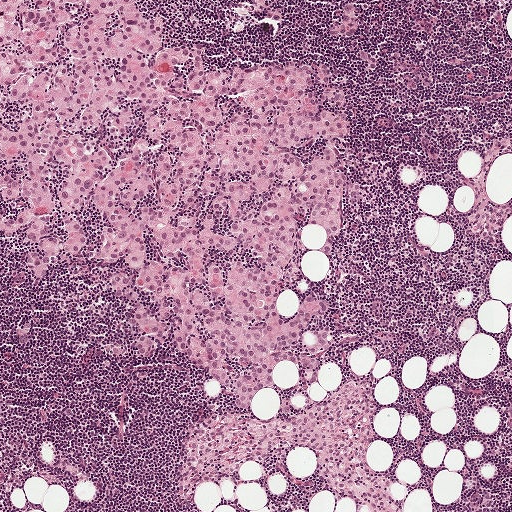
This is a crop of a whole-slide image: an H&E-stained breast-cancer sentinel lymph node section at roughly 5× magnification (the crop spans about 1 mm).
Question: Which parts of this field are metastatic tumour? Answer with the outline of each region, in pixels.
Answer: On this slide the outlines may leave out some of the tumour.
Outlines of four tumour regions, largest first (closed clockwise paths, crop pixels): region 1: (0, 0), (133, 0), (158, 51), (328, 64), (345, 94), (365, 192), (284, 275), (330, 303), (330, 348), (292, 348), (309, 386), (279, 361), (237, 407), (175, 313), (139, 354), (109, 277), (139, 268), (88, 257), (90, 200), (43, 276), (27, 224), (3, 238); region 2: (348, 3), (353, 4), (357, 18), (357, 31), (350, 37), (337, 37), (326, 33), (330, 24), (339, 20), (345, 5); region 3: (366, 50), (376, 58), (378, 66), (371, 69), (366, 67), (367, 62), (363, 60), (358, 54), (361, 51); region 4: (266, 10), (278, 12), (282, 17), (278, 21), (267, 20), (264, 14).
The annotated tumour makes up about 35% of the crop.